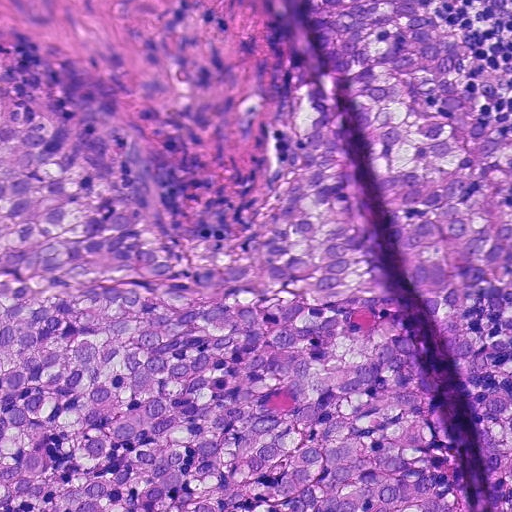
This is a crop of a whole-slide image: an H&E-stained breast-cancer sentinel lymph node section at roughly 20× magnification (the crop spans about 0.23 mm).
Question: Which parts of this field are metastatic tumour? Answer with the outline of each region, in pixels.
Answer: Tumour region outline (a closed clockwise path, crop pixels): (311, 0), (445, 0), (446, 36), (504, 80), (506, 103), (478, 112), (511, 137), (511, 264), (472, 324), (488, 362), (475, 406), (490, 386), (511, 392), (511, 511), (0, 511), (0, 131), (62, 116), (87, 126), (132, 186), (140, 233), (178, 264), (203, 264), (309, 127), (322, 78).
Tumour covers about 75% of the frame.